A 0.12-mm field of an H&E-stained sentinel lymph node from a breast-cancer patient (whole-slide image), shown at about 40×.
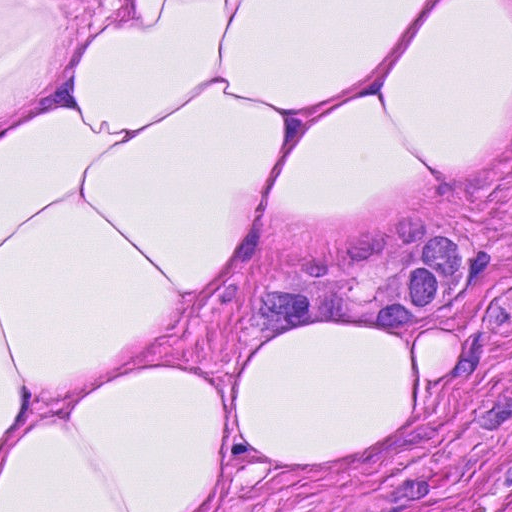
This field holds annotated metastatic tumour.
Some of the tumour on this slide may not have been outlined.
Tumour region outline (a closed clockwise path, crop pixels): (444, 210), (480, 235), (482, 281), (457, 315), (417, 332), (326, 324), (287, 338), (246, 321), (266, 283), (299, 254), (391, 254), (402, 213).
The annotated tumour makes up about 5% of the crop.